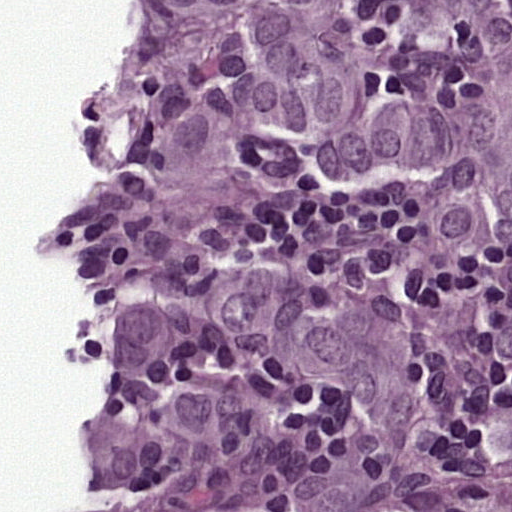
This is a crop of a whole-slide image: an H&E-stained breast-cancer sentinel lymph node section at roughly 40× magnification (the crop spans about 0.12 mm).
Outlines of three tumour regions, largest first (closed clockwise paths, crop pixels): region 1: (511, 0), (511, 260), (452, 250), (439, 181), (335, 175), (298, 138), (255, 125), (245, 143), (196, 165), (144, 171), (117, 143), (190, 116), (210, 88), (253, 80), (246, 33), (223, 14), (171, 18), (121, 1); region 2: (214, 257), (269, 259), (315, 285), (418, 383), (429, 409), (422, 435), (332, 382), (280, 376), (233, 353), (212, 305); region 3: (129, 298), (156, 303), (172, 332), (161, 361), (114, 379), (108, 414), (211, 371), (250, 431), (208, 454), (128, 481), (80, 484), (75, 426), (95, 389), (111, 332).
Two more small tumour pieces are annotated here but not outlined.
About 35% of the image area is annotated as tumour.